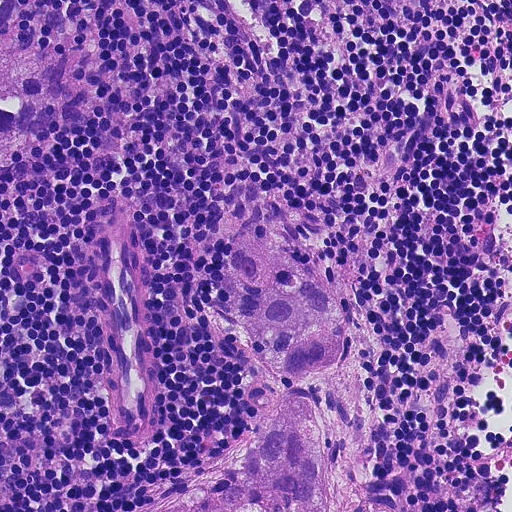
This is a crop of a whole-slide image: an H&E-stained breast-cancer sentinel lymph node section at roughly 20× magnification (the crop spans about 0.23 mm).
Boundaries of two metastatic tumour regions, simplified and listed clockwise, largest first: region 1: (252, 182), (324, 270), (352, 330), (352, 354), (313, 392), (337, 480), (335, 511), (156, 511), (260, 422), (278, 386), (227, 338), (212, 296), (240, 234), (243, 212), (232, 192); region 2: (0, 0), (52, 0), (54, 10), (74, 14), (90, 26), (97, 46), (82, 84), (92, 102), (84, 122), (64, 127), (42, 161), (0, 185).
Tumour covers about 15% of the frame.